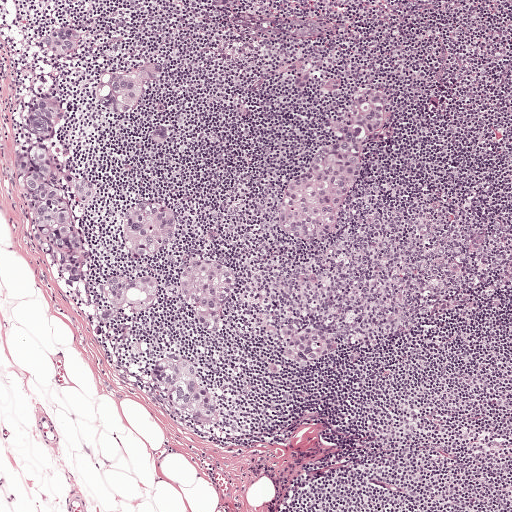
This is a crop of a whole-slide image: an H&E-stained breast-cancer sentinel lymph node section at roughly 5× magnification (the crop spans about 1 mm).
The eight largest tumour regions' boundaries, simplified and listed clockwise, largest first: region 1: (41, 94), (57, 94), (66, 99), (70, 112), (60, 136), (70, 146), (72, 165), (96, 187), (97, 194), (90, 204), (70, 201), (73, 219), (90, 253), (84, 283), (78, 285), (60, 280), (30, 240), (17, 177), (22, 152), (32, 144), (33, 138), (20, 138), (18, 131), (33, 97); region 2: (359, 87), (382, 91), (390, 100), (391, 133), (387, 138), (362, 145), (357, 173), (326, 231), (313, 238), (297, 237), (287, 230), (278, 213), (281, 193), (288, 181), (305, 171), (317, 148), (338, 140), (336, 134), (324, 128), (324, 123), (348, 111), (353, 91); region 3: (170, 352), (190, 356), (200, 364), (215, 394), (220, 407), (221, 422), (216, 426), (210, 426), (176, 410), (153, 394), (145, 382), (146, 366), (151, 360); region 4: (193, 258), (205, 258), (236, 271), (238, 284), (223, 307), (222, 328), (218, 336), (212, 338), (200, 334), (191, 314), (176, 299), (172, 291), (178, 271); region 5: (150, 272), (156, 272), (161, 276), (162, 289), (154, 309), (148, 315), (113, 322), (104, 340), (98, 340), (93, 336), (92, 330), (96, 315), (106, 307), (100, 295), (101, 285), (105, 278), (111, 274), (133, 276); region 6: (151, 59), (167, 61), (166, 73), (162, 78), (150, 82), (145, 86), (130, 110), (119, 115), (104, 113), (92, 94), (92, 86), (100, 71), (114, 68), (128, 69); region 7: (142, 200), (172, 210), (174, 217), (174, 225), (165, 245), (154, 255), (149, 256), (135, 256), (130, 253), (125, 243), (122, 224), (126, 210), (135, 202); region 8: (286, 323), (294, 323), (304, 326), (316, 325), (336, 334), (341, 338), (341, 345), (338, 350), (322, 363), (301, 365), (288, 360), (281, 361), (286, 365), (286, 372), (280, 374), (273, 374), (266, 371), (266, 365), (278, 361), (276, 355), (287, 344), (282, 340), (280, 327).
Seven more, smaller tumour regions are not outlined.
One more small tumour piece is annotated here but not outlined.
Tumour covers about 15% of the frame.